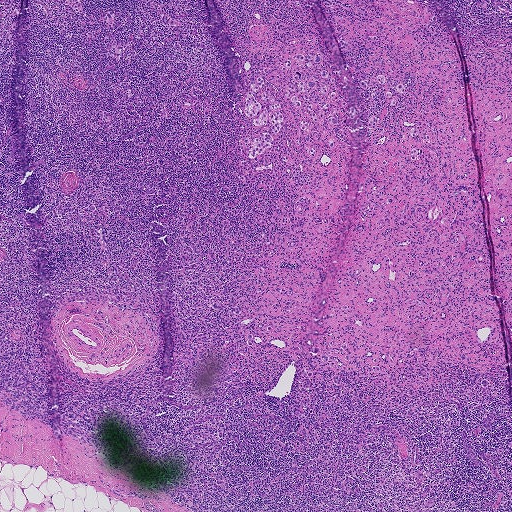
Lymph node section stained with H&E, from a whole-slide image of a breast-cancer sentinel node. Magnification about 2.5×, about 1.9 mm across the frame.
Question: Where is the metastatic tumour in this field?
Answer: Six metastatic tumour regions, each outlined as a closed clockwise path in crop pixels (x, y), largest first: region 1: (259, 77), (263, 78), (265, 85), (262, 88), (259, 87), (258, 92), (268, 93), (280, 104), (283, 121), (277, 134), (274, 134), (272, 131), (272, 124), (266, 125), (274, 140), (274, 144), (272, 147), (266, 149), (263, 154), (250, 158), (245, 154), (240, 155), (238, 148), (246, 136), (252, 137), (253, 118), (248, 117), (243, 112), (244, 97), (245, 93), (252, 91), (249, 83); region 2: (327, 70), (335, 80), (333, 82), (326, 79), (327, 85), (337, 96), (333, 99), (327, 93), (322, 95), (320, 89), (324, 84), (316, 84), (318, 95), (313, 103), (328, 100), (329, 109), (335, 111), (333, 116), (337, 124), (320, 117), (318, 123), (315, 122), (311, 114), (313, 112), (307, 108), (300, 114), (283, 93), (287, 82), (295, 86), (298, 82), (292, 78), (294, 72), (300, 71), (305, 82), (312, 78), (321, 80), (321, 71); region 3: (300, 53), (306, 56), (310, 54), (319, 54), (321, 57), (321, 60), (318, 62), (312, 61), (314, 65), (312, 68), (309, 68), (296, 64), (292, 58), (294, 55); region 4: (321, 0), (337, 0), (349, 3), (355, 7), (362, 7), (368, 11), (371, 8), (373, 9), (373, 12), (371, 12), (370, 11), (368, 12), (369, 14), (368, 17), (364, 17), (358, 15), (354, 9), (347, 9), (337, 5), (327, 7), (322, 3); region 5: (371, 116), (376, 117), (379, 123), (378, 126), (384, 127), (384, 134), (382, 135), (379, 134), (377, 132), (378, 129), (376, 127), (376, 124), (375, 127), (372, 129), (369, 128), (367, 126), (368, 119); region 6: (322, 355), (326, 355), (328, 357), (329, 360), (332, 361), (335, 363), (335, 366), (333, 367), (330, 365), (328, 362), (325, 363), (322, 362), (320, 359), (321, 357).
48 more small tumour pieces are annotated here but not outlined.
Tumour covers under 5% of the frame.